H&E-stained section of a sentinel lymph node (breast cancer), from a whole-slide image, viewed at about 10×: the field is about 0.5 mm across.
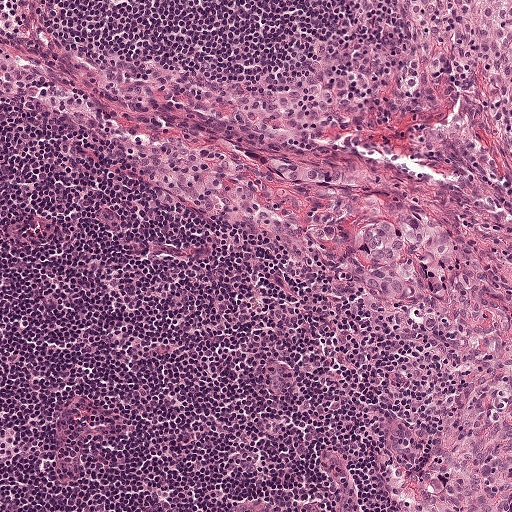
One metastatic tumour region; its boundary, reduced to 15 corners and listed clockwise: (428, 211), (442, 217), (454, 231), (456, 242), (444, 273), (419, 307), (376, 314), (362, 308), (351, 295), (349, 276), (360, 253), (360, 243), (352, 232), (379, 217), (411, 216).
About 5% of the image area is annotated as tumour.